Question: 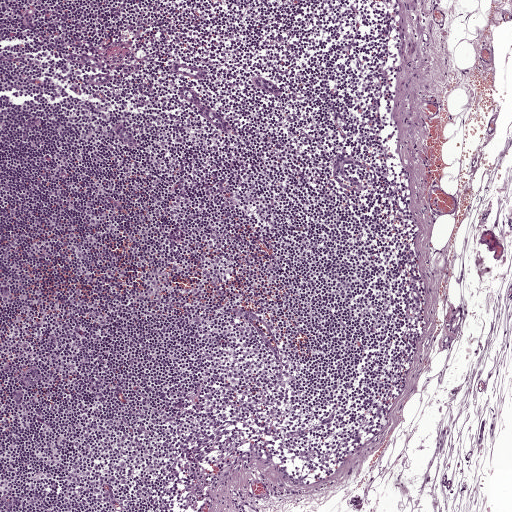
Which magnification is this H&E lymph node field most likely shown at?

Choices:
 (A) about 20×
 (B) about 5×
 (C) about 2.5×
 (D) about 10×
 (E) about 40×

Answer: (B) about 5×
Lymph node section stained with H&E, from a whole-slide image of a breast-cancer sentinel node. Magnification about 5×, about 1 mm across the frame.